Question: 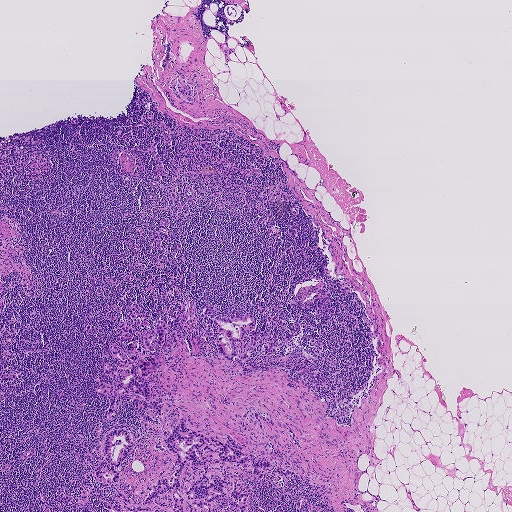
About what magnification does this crop show?

Choices:
 (A) about 20×
 (B) about 2.5×
 (C) about 10×
 (D) about 5×
 (E) about 40×

Answer: (B) about 2.5×
Lymph node section stained with H&E, from a whole-slide image of a breast-cancer sentinel node. Magnification about 2.5×, about 1.9 mm across the frame.
Outlines of three tumour regions, largest first (closed clockwise paths, crop pixels): region 1: (205, 303), (215, 306), (216, 311), (210, 316), (221, 314), (231, 316), (235, 307), (243, 315), (248, 313), (253, 314), (256, 318), (254, 329), (262, 336), (248, 358), (251, 360), (261, 355), (268, 341), (273, 341), (290, 331), (294, 321), (299, 324), (300, 329), (298, 332), (293, 332), (293, 338), (288, 341), (282, 341), (279, 344), (280, 350), (265, 357), (256, 370), (245, 371), (219, 353), (214, 344), (200, 335), (199, 326), (204, 324), (204, 319), (198, 311); region 2: (253, 411), (257, 411), (265, 411), (269, 414), (270, 418), (274, 419), (282, 423), (293, 430), (296, 438), (301, 445), (301, 448), (294, 443), (291, 435), (289, 432), (279, 426), (277, 423), (273, 422), (275, 424), (272, 424), (260, 419), (262, 425), (262, 430), (260, 430), (258, 426), (257, 422), (257, 428), (253, 428), (252, 424), (254, 420); region 3: (3, 371), (5, 371), (7, 373), (10, 373), (13, 371), (19, 374), (21, 376), (19, 378), (3, 381), (0, 380), (0, 376).
One more annotated tumour region covers about 5% of the frame and lies mostly in its bottom left.
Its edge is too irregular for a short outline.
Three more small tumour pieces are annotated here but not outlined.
Tumour covers about 10% of the frame.